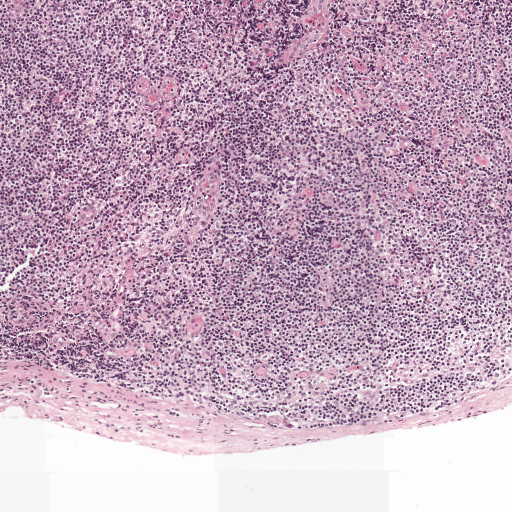
Lymph node section stained with H&E, from a whole-slide image of a breast-cancer sentinel node. Magnification about 5×, about 1 mm across the frame.
Tumour region outline (a closed clockwise path, crop pixels): (262, 413), (266, 414), (267, 418), (272, 415), (278, 415), (284, 416), (290, 419), (294, 425), (294, 428), (285, 428), (262, 419).
Under 5% of the image area is annotated as tumour.